Question: 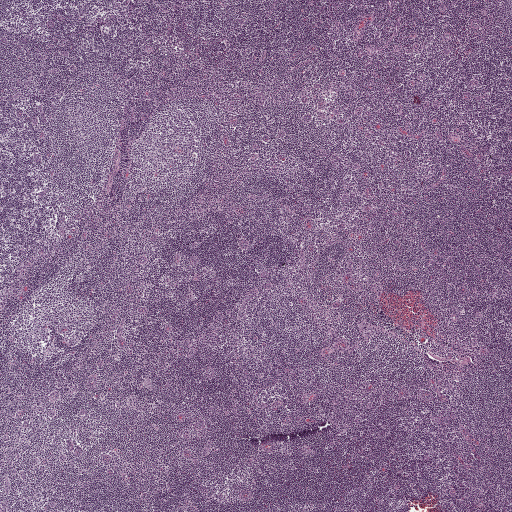
At roughly what magnification is this field shown?

Choices:
 (A) about 2.5×
 (B) about 20×
 (C) about 40×
 (D) about 10×
 (E) about 5×

Answer: (A) about 2.5×
H&E-stained section of a sentinel lymph node (breast cancer), from a whole-slide image, viewed at about 2.5×: the field is about 2.0 mm across.